Question: 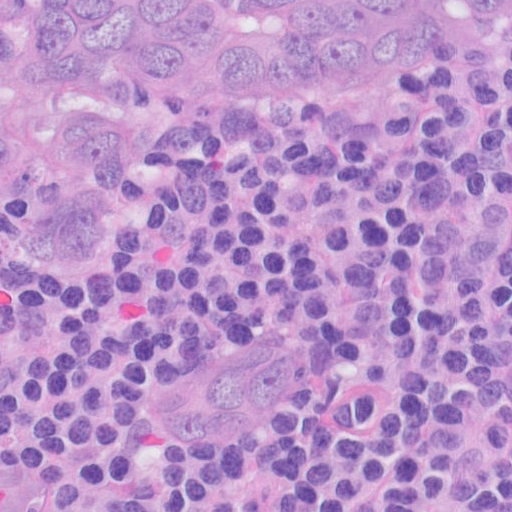
At roughly what magnification is this field shown?

Choices:
 (A) about 5×
 (B) about 10×
 (C) about 40×
 (D) about 20×
 (E) about 2.5×

Answer: (C) about 40×
This is a crop of a whole-slide image: an H&E-stained breast-cancer sentinel lymph node section at roughly 40× magnification (the crop spans about 0.13 mm).
Boundaries of two metastatic tumour regions, simplified and listed clockwise, largest first: region 1: (0, 0), (511, 0), (511, 54), (374, 122), (202, 167), (142, 228), (70, 277), (0, 269); region 2: (279, 337), (302, 356), (294, 398), (269, 433), (231, 456), (184, 452), (145, 426), (157, 384), (236, 346).
Tumour covers about 40% of the frame.